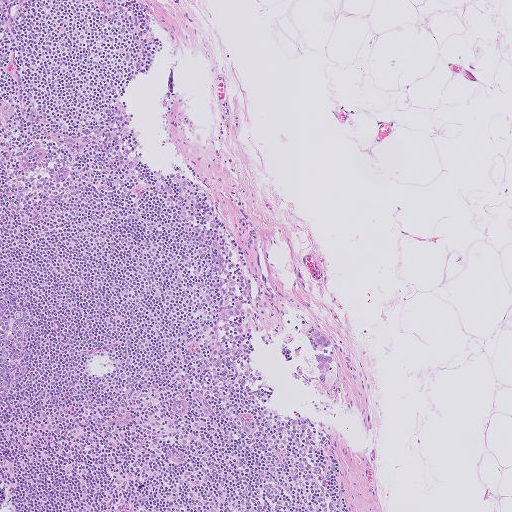
A 1.0-mm field of an H&E-stained sentinel lymph node from a breast-cancer patient (whole-slide image), shown at about 5×.
Outlines of two tumour regions, largest first (closed clockwise paths, crop pixels): region 1: (316, 355), (330, 355), (332, 357), (332, 361), (330, 363), (328, 370), (326, 372), (325, 382), (321, 381), (320, 378), (317, 368), (317, 361), (315, 358); region 2: (310, 329), (317, 329), (326, 337), (331, 344), (327, 348), (328, 352), (324, 353), (322, 348), (318, 348), (311, 336).
Tumour covers under 5% of the frame.